A 0.23-mm field of an H&E-stained sentinel lymph node from a breast-cancer patient (whole-slide image), shown at about 20×.
Image:
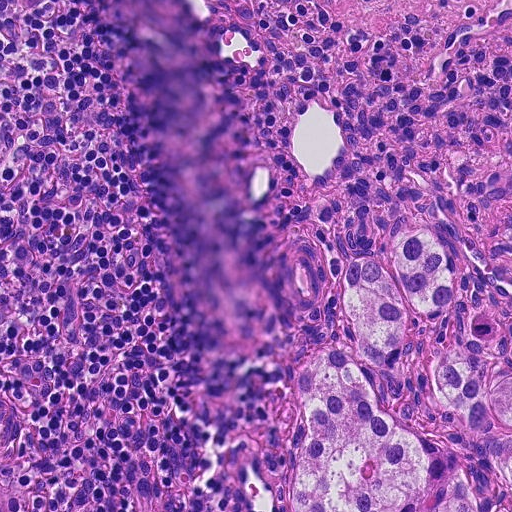
Question:
Does this lymph node field contain metastatic tumour?
Answer:
Yes.
Tumour region outline (a closed clockwise path, crop pixels): (416, 228), (442, 240), (458, 296), (440, 318), (412, 313), (405, 349), (464, 350), (509, 370), (511, 511), (288, 511), (300, 360), (324, 344), (353, 344), (334, 276), (355, 257), (383, 258), (390, 241).
The annotated tumour makes up about 15% of the crop.